Image:
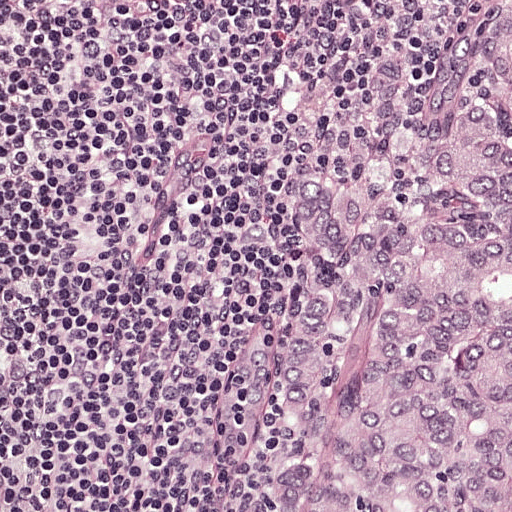
Lymph node section stained with H&E, from a whole-slide image of a breast-cancer sentinel node. Magnification about 20×, about 0.25 mm across the frame.
Question:
Show where the tumour is in this image.
Answer:
Tumour region outline (a closed clockwise path, crop pixels): (366, 0), (511, 0), (511, 511), (161, 511), (298, 212), (330, 40), (354, 26).
About 50% of the image area is annotated as tumour.